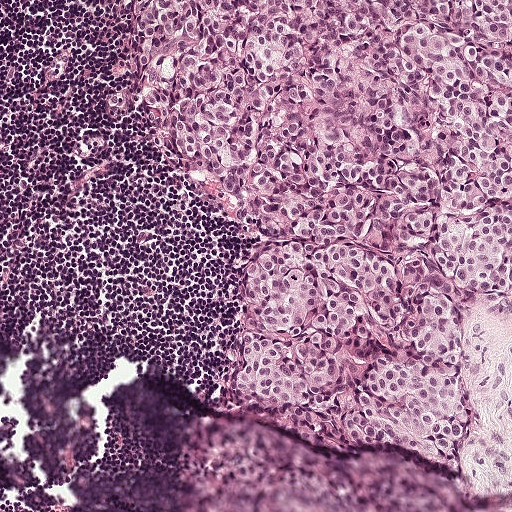
Lymph node section stained with H&E, from a whole-slide image of a breast-cancer sentinel node. Magnification about 10×, about 0.5 mm across the frame.
The outlined metastatic tumour's edge, as a closed clockwise path of 13 points: (511, 0), (511, 284), (460, 311), (468, 419), (457, 469), (281, 430), (233, 392), (257, 246), (236, 211), (172, 166), (143, 121), (130, 50), (137, 2).
About 50% of this field is tumour.